Lymph node section stained with H&E, from a whole-slide image of a breast-cancer sentinel node. Magnification about 2.5×, about 1.9 mm across the frame.
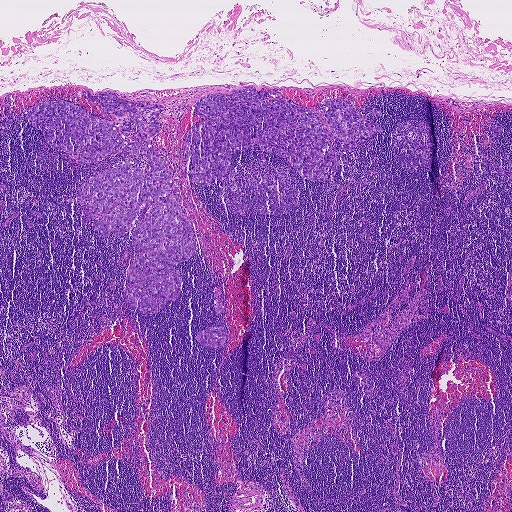
Four metastatic tumour regions, each outlined as a closed clockwise path in crop pixels (x, y), largest first: region 1: (88, 90), (165, 107), (156, 119), (162, 129), (151, 141), (168, 158), (180, 216), (196, 240), (194, 256), (172, 267), (183, 282), (177, 299), (154, 314), (130, 308), (124, 285), (138, 216), (120, 238), (112, 231), (102, 236), (93, 218), (82, 221), (90, 198), (76, 196), (80, 186), (125, 161), (147, 171), (147, 157), (117, 150), (84, 162), (51, 147), (26, 112), (51, 101), (76, 105), (115, 125), (125, 119), (84, 98); region 2: (278, 88), (264, 98), (284, 98), (323, 118), (326, 102), (345, 98), (381, 130), (351, 153), (333, 142), (345, 163), (327, 179), (301, 176), (289, 159), (256, 140), (235, 150), (228, 172), (202, 186), (182, 149), (189, 130), (221, 113), (195, 112), (206, 94); region 3: (211, 327), (223, 327), (225, 335), (225, 344), (218, 348), (205, 347), (195, 339), (198, 331); region 4: (219, 296), (221, 297), (222, 300), (223, 311), (222, 313), (218, 313), (216, 312), (214, 309), (214, 299), (215, 297).
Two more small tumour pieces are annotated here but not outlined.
About 10% of this field is tumour.